Image:
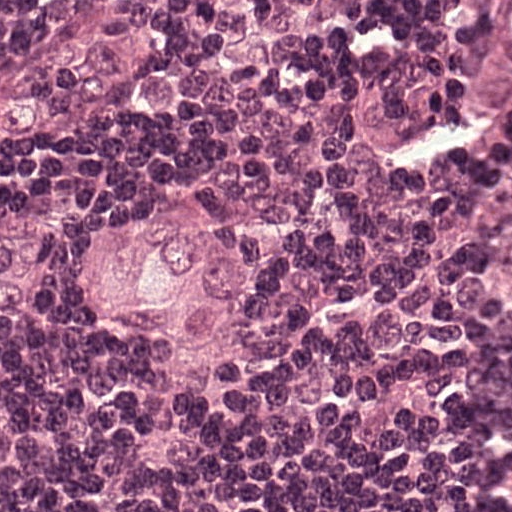
H&E-stained section of a sentinel lymph node (breast cancer), from a whole-slide image, viewed at about 40×: the field is about 0.12 mm across.
Question:
Which parts of this field are metastatic tumour? Answer with the outline of each region, in pixels.
Answer:
Outlines of three tumour regions, largest first (closed clockwise paths, crop pixels): region 1: (184, 182), (196, 182), (215, 226), (264, 251), (240, 335), (215, 350), (168, 350), (121, 339), (78, 285), (62, 279), (62, 214), (131, 211); region 2: (511, 0), (511, 97), (496, 97), (493, 95), (490, 82), (484, 79), (484, 45), (487, 42), (487, 26), (490, 20), (493, 20), (496, 1); region 3: (0, 354), (3, 354), (3, 357), (6, 357), (6, 364), (8, 367), (8, 476), (6, 476), (6, 485), (3, 485), (3, 488), (0, 488).
About 10% of the image area is annotated as tumour.